Question: 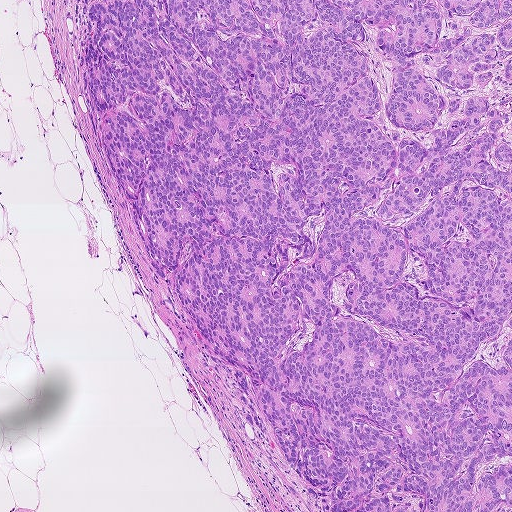
Lymph node section stained with H&E, from a whole-slide image of a breast-cancer sentinel node. Magnification about 5×, about 0.93 mm across the frame.
What fraction of the image area is metastatic tumour?

Choices:
 (A) about 10% to 20%
 (B) none: no tumour is outlined
 (C) about 5% or less
 (D) about 25% to 45%
 (E) about 50% or more

Answer: (E) about 50% or more
About 65% of the field is tumour.
Tumour region outline (a closed clockwise path, crop pixels): (511, 0), (511, 511), (325, 511), (328, 493), (308, 495), (262, 415), (265, 434), (247, 423), (232, 368), (198, 348), (171, 280), (150, 269), (83, 96), (81, 2).